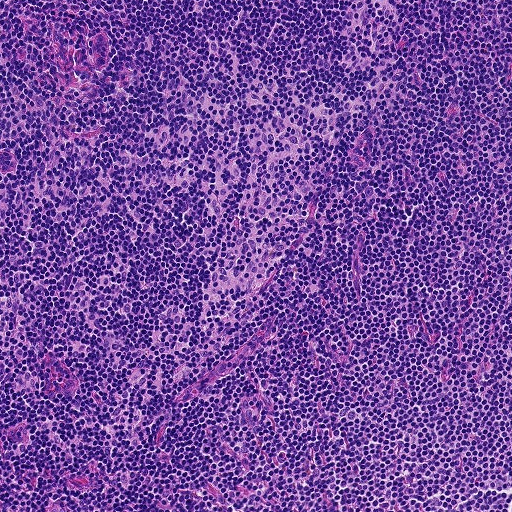
Lymph node section stained with H&E, from a whole-slide image of a breast-cancer sentinel node. Magnification about 10×, about 0.46 mm across the frame.
Question: Is any metastatic breast cancer visible in this crop?
Answer: No. No metastatic tumour is outlined in this field.